Question: 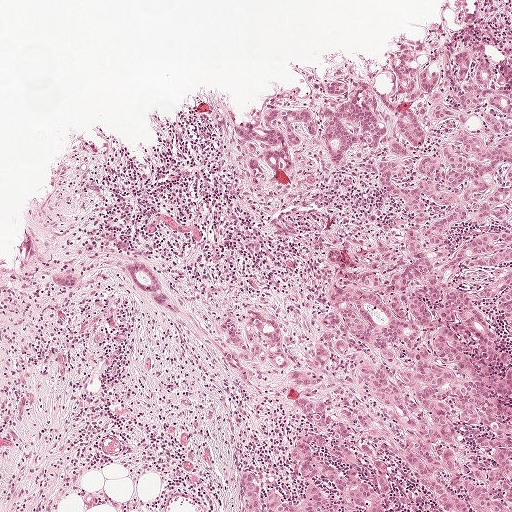
At roughly what magnification is this field shown?

Choices:
 (A) about 40×
 (B) about 5×
 (C) about 10×
 (D) about 20×
 (E) about 2.5×

Answer: (B) about 5×
A 1-mm field of an H&E-stained sentinel lymph node from a breast-cancer patient (whole-slide image), shown at about 5×.